Question: 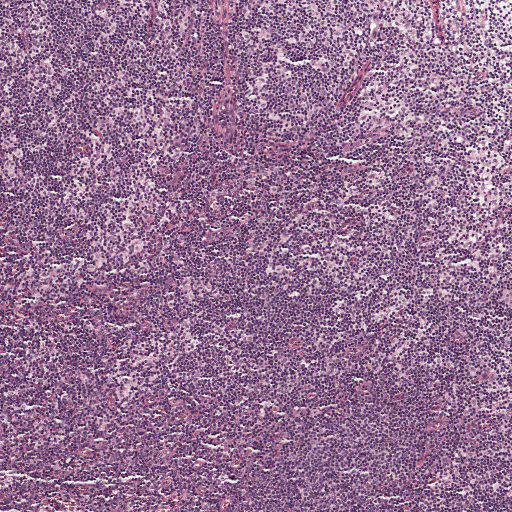
About what magnification does this crop show?

Choices:
 (A) about 10×
 (B) about 40×
 (C) about 2.5×
 (D) about 20×
 (E) about 5×

Answer: (E) about 5×
H&E-stained section of a sentinel lymph node (breast cancer), from a whole-slide image, viewed at about 5×: the field is about 1 mm across.